This is a crop of a whole-slide image: an H&E-stained breast-cancer sentinel lymph node section at roughly 2.5× magnification (the crop spans about 2.0 mm).
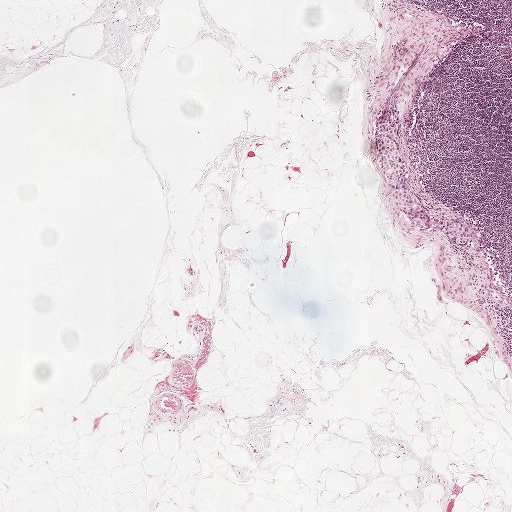
The outlined metastatic tumour's edge, as a closed clockwise path of 20 points: (385, 109), (399, 111), (397, 116), (402, 125), (404, 164), (421, 202), (431, 215), (457, 222), (472, 233), (474, 242), (469, 249), (461, 249), (449, 237), (430, 234), (402, 221), (395, 214), (390, 188), (378, 172), (375, 149), (376, 123).
Under 5% of the image area is annotated as tumour.